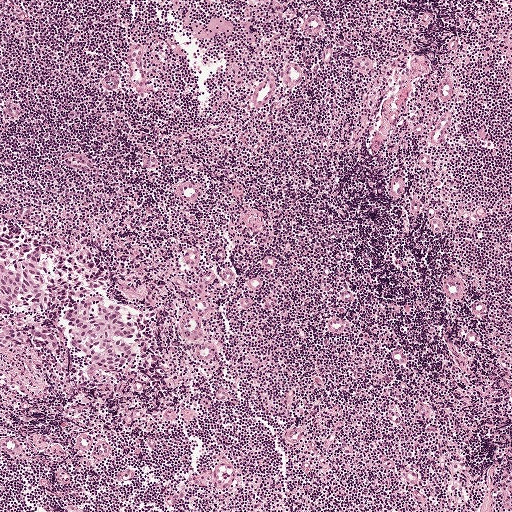
H&E-stained section of a sentinel lymph node (breast cancer), from a whole-slide image, viewed at about 5×: the field is about 1 mm across.
Two metastatic tumour regions, each outlined as a closed clockwise path in crop pixels (x, y), largest first: region 1: (0, 229), (65, 242), (102, 264), (106, 275), (102, 290), (152, 320), (158, 331), (158, 357), (145, 367), (139, 350), (123, 368), (96, 365), (74, 345), (68, 333), (68, 317), (56, 322), (28, 307), (12, 313), (1, 308); region 2: (5, 323), (12, 323), (23, 328), (50, 329), (59, 336), (57, 349), (51, 352), (34, 343), (1, 347), (0, 331).
About 5% of the image area is annotated as tumour.